Question: 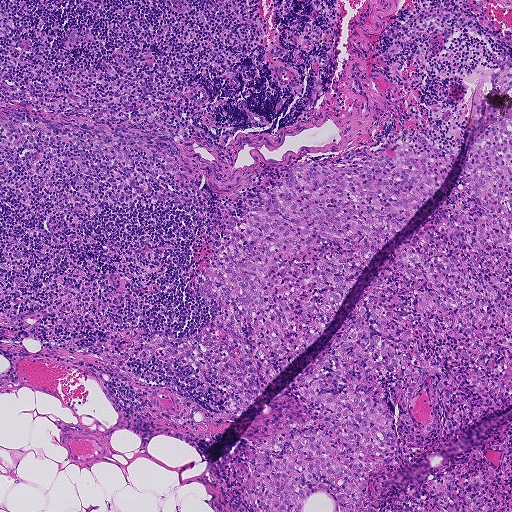
A 0.93-mm field of an H&E-stained sentinel lymph node from a breast-cancer patient (whole-slide image), shown at about 5×.
What fraction of the image area is metastatic tumour?

Choices:
 (A) none: no tumour is outlined
 (B) about 5% or less
 (C) about 25% to 45%
 (D) about 50% or more
 (E) about 10% to 20%

Answer: (C) about 25% to 45%
About 35% of the field is tumour.
Two metastatic tumour regions, each outlined as a closed clockwise path in crop pixels (x, y), largest first: region 1: (511, 62), (511, 403), (420, 450), (377, 487), (412, 488), (511, 422), (511, 511), (251, 511), (234, 462), (248, 461), (246, 443), (311, 425), (312, 408), (293, 390), (295, 375), (462, 182), (469, 150), (501, 110), (494, 71); region 2: (396, 136), (454, 148), (436, 188), (365, 261), (322, 335), (269, 376), (257, 360), (247, 320), (199, 296), (195, 276), (203, 265), (221, 259), (234, 227), (287, 171), (307, 164), (351, 165).